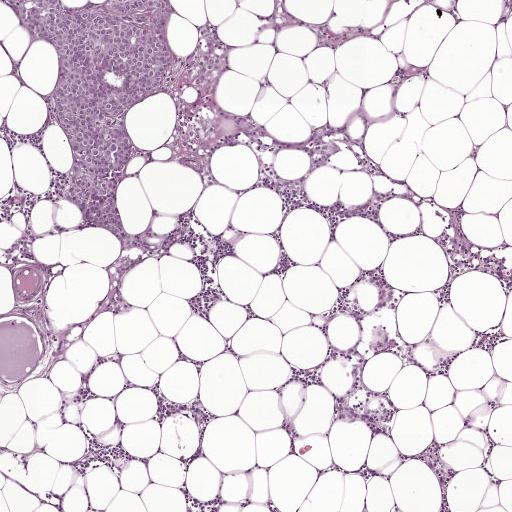
A 1-mm field of an H&E-stained sentinel lymph node from a breast-cancer patient (whole-slide image), shown at about 5×.
Tumour region outline (a closed clockwise path, crop pixels): (0, 0), (170, 0), (162, 31), (170, 54), (180, 60), (208, 36), (226, 47), (204, 90), (169, 67), (164, 93), (130, 105), (127, 129), (141, 149), (118, 191), (121, 238), (87, 228), (68, 201), (74, 178), (52, 109), (61, 71), (53, 43).
The annotated tumour makes up about 10% of the crop.